Image:
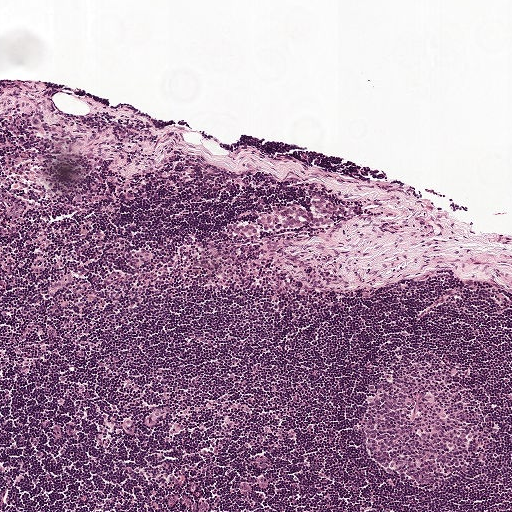
H&E-stained section of a sentinel lymph node (breast cancer), from a whole-slide image, viewed at about 5×: the field is about 1 mm across.
Question:
Outline the metastatic carcinoma in this image, as closed paths of (x, y) pixel coordinates.
Answer:
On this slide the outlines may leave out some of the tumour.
Metastatic tumour outline, simplified to 19 points and listed clockwise in crop pixels (x, y): (324, 199), (347, 212), (335, 215), (335, 222), (330, 226), (304, 224), (280, 231), (262, 231), (254, 236), (244, 233), (232, 233), (228, 227), (233, 222), (253, 220), (274, 205), (298, 204), (310, 209), (312, 208), (310, 200).
Under 5% of the image area is annotated as tumour.

Image:
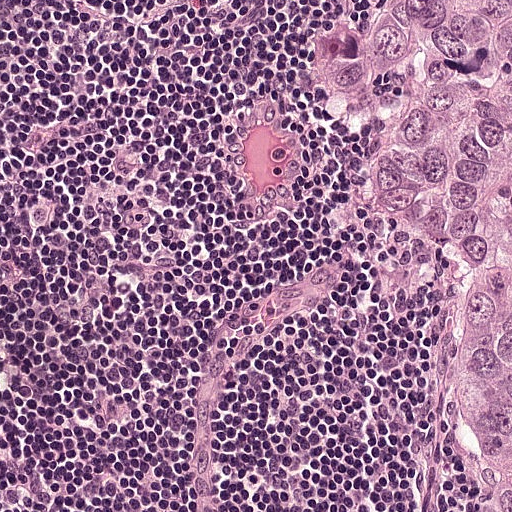
Lymph node section stained with H&E, from a whole-slide image of a breast-cancer sentinel node. Magnification about 20×, about 0.25 mm across the frame.
Question:
Outline the metastatic carcinoma in this image, as closed paths of (x, y) pixel coordinates.
Answer:
The outlined metastatic tumour's edge, as a closed clockwise path of 11 points: (397, 0), (511, 0), (511, 511), (434, 511), (454, 430), (444, 325), (415, 258), (390, 242), (382, 190), (300, 90), (330, 34).
Tumour covers about 25% of the frame.

Image:
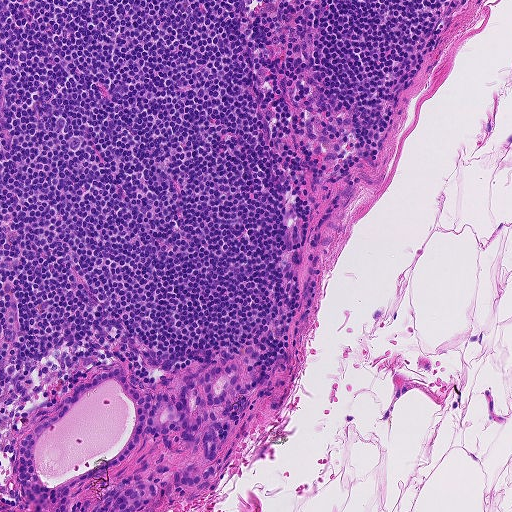
H&E-stained section of a sentinel lymph node (breast cancer), from a whole-slide image, viewed at about 10×: the field is about 0.46 mm across.
Question:
Outline the metastatic carcinoma in this image, as closed paths of (x, y) pixel coordinates.
Answer:
Outlines of three tumour regions, largest first (closed clockwise paths, crop pixels): region 1: (238, 364), (235, 389), (208, 409), (223, 423), (213, 461), (189, 453), (192, 444), (178, 440), (179, 431), (143, 437), (124, 463), (68, 494), (67, 511), (30, 511), (16, 477), (20, 441), (54, 414), (74, 386), (109, 368), (126, 368), (142, 396), (161, 391), (177, 398), (205, 370); region 2: (136, 475), (156, 487), (156, 497), (154, 505), (144, 511), (92, 511), (99, 498), (128, 476); region 3: (213, 465), (215, 470), (214, 476), (192, 488), (173, 486), (174, 470), (181, 472), (184, 476), (192, 477).
Tumour covers about 5% of the frame.

Image:
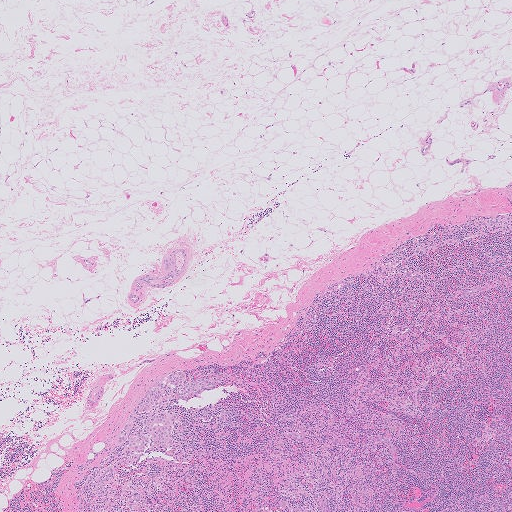
H&E-stained section of a sentinel lymph node (breast cancer), from a whole-slide image, viewed at about 2.5×: the field is about 2.0 mm across.
Question:
Outline the metastatic carcinoma in this image, as closed paths of (x, y) pixel coordinates.
Answer:
Outlines of two tumour regions, largest first (closed clockwise paths, crop pixels): region 1: (166, 410), (178, 414), (180, 422), (176, 432), (177, 436), (174, 442), (165, 449), (122, 457), (120, 454), (123, 447), (112, 443), (113, 437), (120, 427), (131, 421), (134, 424), (133, 432), (136, 431), (148, 417); region 2: (174, 370), (182, 370), (186, 374), (188, 381), (200, 374), (203, 377), (218, 378), (219, 386), (217, 389), (185, 401), (177, 400), (175, 397), (177, 386), (166, 397), (147, 411), (136, 411), (136, 404), (145, 391), (156, 380).
Under 5% of the image area is annotated as tumour.